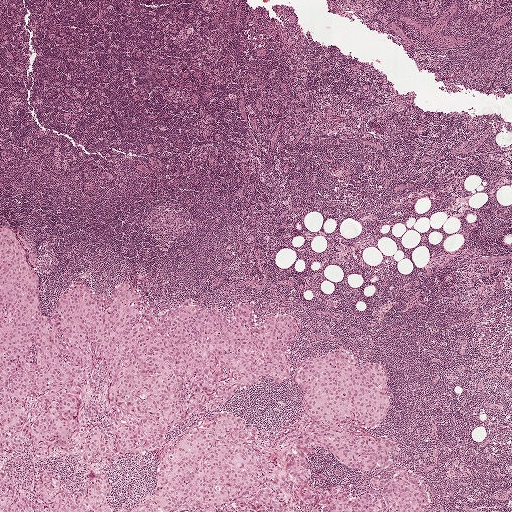
Lymph node section stained with H&E, from a whole-slide image of a breast-cancer sentinel node. Magnification about 2.5×, about 2.0 mm across the frame.
Question: Is any metastatic breast cancer visible in this crop?
Answer: Yes.
Outlines of two tumour regions, largest first (closed clockwise paths, crop pixels): region 1: (0, 226), (50, 315), (74, 281), (107, 305), (126, 280), (159, 313), (198, 302), (233, 316), (243, 300), (297, 317), (290, 375), (260, 373), (171, 427), (158, 449), (104, 464), (112, 507), (146, 500), (173, 434), (210, 414), (301, 423), (294, 375), (324, 349), (380, 362), (386, 413), (350, 430), (393, 440), (389, 465), (355, 469), (312, 444), (305, 465), (314, 484), (367, 491), (380, 511), (305, 511), (290, 495), (285, 511), (0, 511); region 2: (403, 468), (415, 472), (424, 484), (428, 499), (428, 508), (426, 511), (386, 511), (381, 491), (371, 483), (372, 474), (389, 474).
Tumour covers about 25% of the frame.